Lymph node section stained with H&E, from a whole-slide image of a breast-cancer sentinel node. Magnification about 2.5×, about 2.0 mm across the frame.
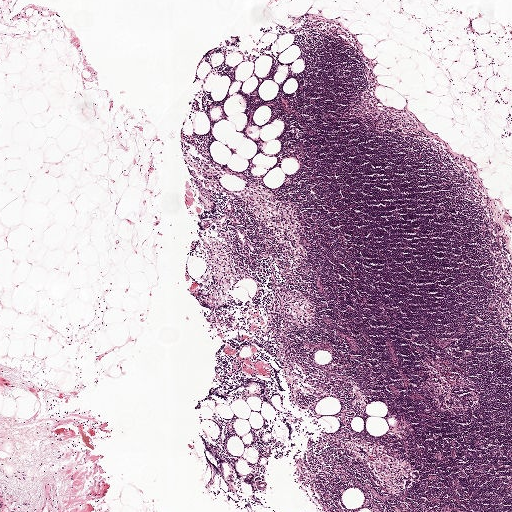
Question: Is there metastatic carcinoma in this field?
Answer: No: no metastatic tumour is outlined anywhere in this field.